Question: 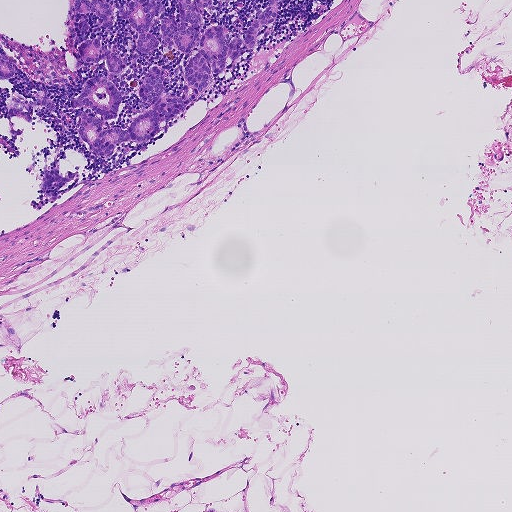
About what magnification does this crop show?

Choices:
 (A) about 5×
 (B) about 10×
 (C) about 20×
 (D) about 2.5×
 (E) about 40×

Answer: (A) about 5×
This is a crop of a whole-slide image: an H&E-stained breast-cancer sentinel lymph node section at roughly 5× magnification (the crop spans about 0.93 mm).
One annotated tumour region covers about 5% of the frame and lies mostly in its top left.
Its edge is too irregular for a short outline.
About 5% of the image area is annotated as tumour.